Image:
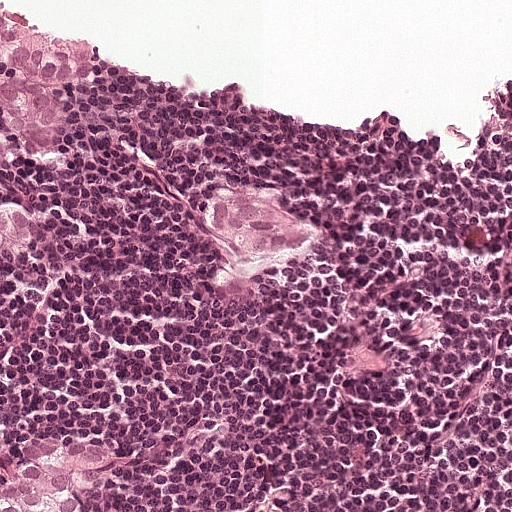
Lymph node section stained with H&E, from a whole-slide image of a breast-cancer sentinel node. Magnification about 20×, about 0.25 mm across the frame.
Question:
Where is the metastatic tumour in this field? Give each region's outline as (x, y) pixel points.
Answer:
Outlines of four tumour regions, largest first (closed clockwise paths, crop pixels): region 1: (32, 31), (70, 39), (92, 39), (99, 57), (98, 88), (64, 99), (70, 118), (70, 144), (62, 155), (52, 157), (25, 152), (0, 134), (0, 76), (15, 66), (15, 47), (20, 36); region 2: (64, 434), (83, 442), (114, 444), (123, 447), (123, 452), (115, 476), (98, 494), (76, 491), (81, 511), (0, 511), (0, 477), (23, 468), (28, 444), (34, 439); region 3: (250, 180), (260, 186), (275, 206), (294, 215), (300, 224), (313, 232), (312, 244), (264, 255), (242, 255), (230, 247), (224, 236), (207, 220), (206, 212), (218, 191); region 4: (0, 426), (7, 438), (9, 444), (9, 452), (8, 454), (0, 460).
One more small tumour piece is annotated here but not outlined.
The annotated tumour makes up about 10% of the crop.